Question: 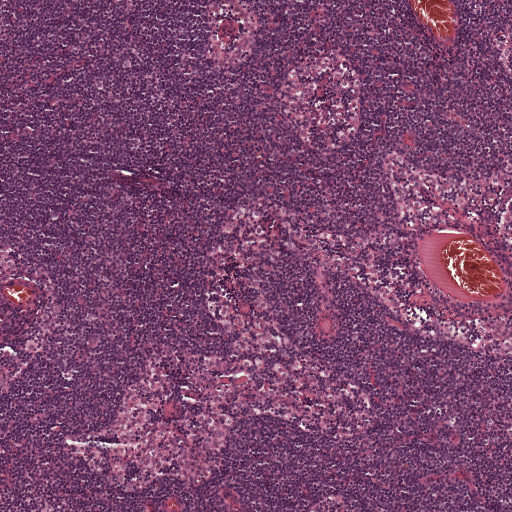
Which magnification is this H&E lymph node field most likely shown at?

Choices:
 (A) about 20×
 (B) about 2.5×
 (C) about 5×
 (D) about 10×
 (E) about 40×

Answer: (C) about 5×
H&E-stained section of a sentinel lymph node (breast cancer), from a whole-slide image, viewed at about 5×: the field is about 1 mm across.